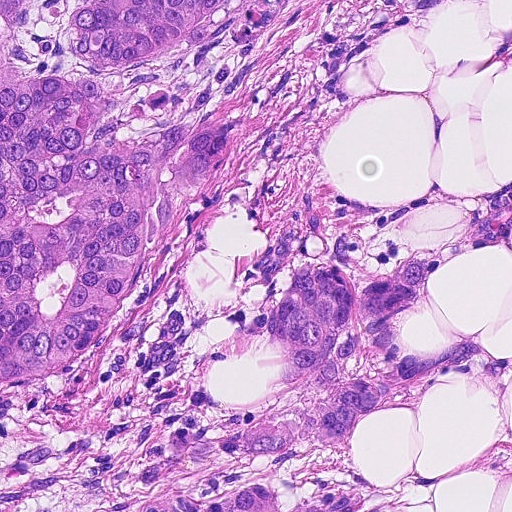
H&E-stained section of a sentinel lymph node (breast cancer), from a whole-slide image, viewed at about 20×: the field is about 0.23 mm across.
One metastatic tumour region; its boundary, reduced to 23 corners and listed clockwise: (0, 0), (302, 0), (208, 106), (234, 146), (182, 228), (176, 275), (220, 330), (320, 255), (342, 257), (360, 278), (424, 250), (452, 262), (430, 273), (400, 345), (421, 356), (463, 336), (494, 361), (429, 384), (413, 414), (358, 424), (356, 468), (394, 510), (0, 511).
Tumour covers about 60% of the frame.